Question: 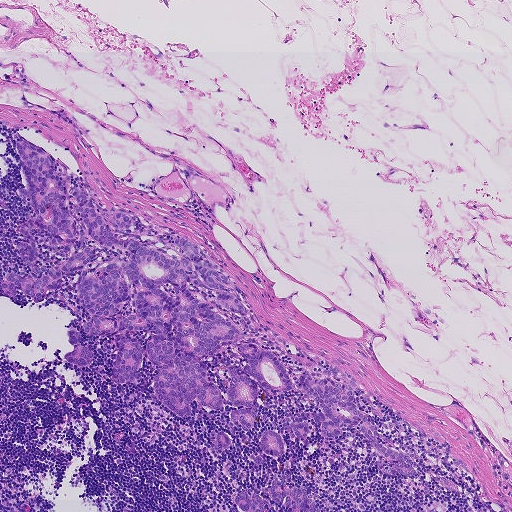
This is a crop of a whole-slide image: an H&E-stained breast-cancer sentinel lymph node section at roughly 5× magnification (the crop spans about 0.93 mm).
What fraction of the image area is metastatic tumour?

Choices:
 (A) about 25% to 45%
 (B) about 10% to 20%
 (C) none: no tumour is outlined
 (D) about 5% or less
 (E) about 50% or more

Answer: (B) about 10% to 20%
About 15% of the field is tumour.
Seven metastatic tumour regions, each outlined as a closed clockwise path in crop pixels (x, y), largest first: region 1: (15, 135), (62, 165), (67, 192), (131, 214), (164, 243), (186, 239), (227, 272), (244, 312), (185, 281), (240, 328), (201, 360), (218, 410), (195, 398), (188, 417), (169, 410), (144, 355), (140, 382), (119, 387), (119, 334), (81, 333), (92, 363), (66, 361), (67, 328), (90, 318), (76, 302), (80, 272), (40, 302), (0, 292), (5, 275), (30, 270), (15, 245), (28, 242), (25, 215), (36, 217); region 2: (240, 344), (255, 344), (272, 352), (292, 384), (290, 391), (276, 394), (255, 384), (258, 406), (255, 428), (248, 431), (231, 420), (228, 413), (234, 408), (242, 408), (232, 405), (226, 391), (230, 377), (227, 365), (244, 372), (243, 368), (248, 362), (239, 355), (236, 348); region 3: (308, 371), (323, 372), (335, 382), (350, 384), (353, 390), (352, 398), (361, 411), (362, 418), (359, 425), (338, 423), (341, 430), (340, 438), (334, 441), (326, 440), (320, 426), (316, 426), (313, 419), (314, 412), (322, 412), (312, 398), (305, 396), (299, 391), (296, 384), (301, 374); region 4: (277, 479), (281, 486), (288, 489), (295, 486), (302, 491), (313, 501), (319, 511), (302, 511), (293, 501), (290, 506), (286, 507), (280, 504), (268, 494), (262, 496), (267, 508), (265, 511), (242, 511), (234, 501), (235, 494), (247, 489), (259, 492), (266, 490); region 5: (268, 429), (275, 431), (281, 436), (285, 450), (281, 456), (274, 457), (267, 455), (258, 442), (260, 435); region 6: (300, 421), (308, 422), (311, 429), (310, 436), (303, 439), (296, 437), (290, 431), (293, 424); region 7: (217, 432), (225, 432), (230, 436), (232, 443), (230, 449), (222, 448), (216, 444), (212, 437).